Image:
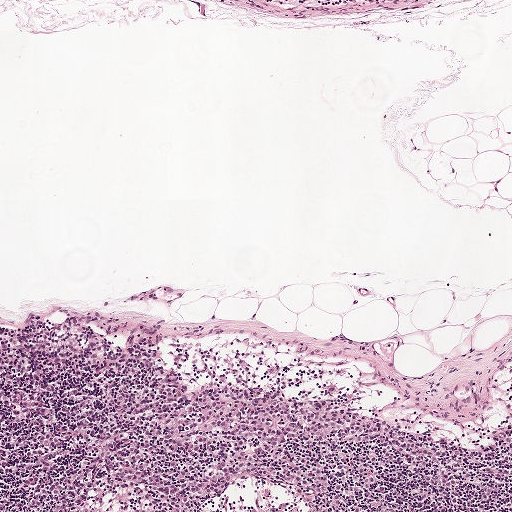
H&E-stained section of a sentinel lymph node (breast cancer), from a whole-slide image, viewed at about 5×: the field is about 1 mm across.
Question:
Outline the metastatic carcinoma in this image, as closed paths of (x, y) pixel coordinates.
Answer:
Outlines of three tumour regions, largest first (closed clockwise paths, crop pixels): region 1: (238, 384), (278, 390), (379, 424), (436, 433), (463, 446), (470, 462), (419, 461), (361, 444), (236, 444), (164, 429), (159, 420), (161, 409), (200, 386); region 2: (511, 344), (511, 405), (502, 404), (498, 402), (491, 397), (491, 386), (492, 382), (495, 378), (498, 370), (499, 369), (500, 367), (504, 359), (507, 350), (509, 348); region 3: (0, 333), (3, 333), (8, 338), (13, 346), (15, 362), (10, 370), (1, 375).
The annotated tumour makes up about 5% of the crop.